Image:
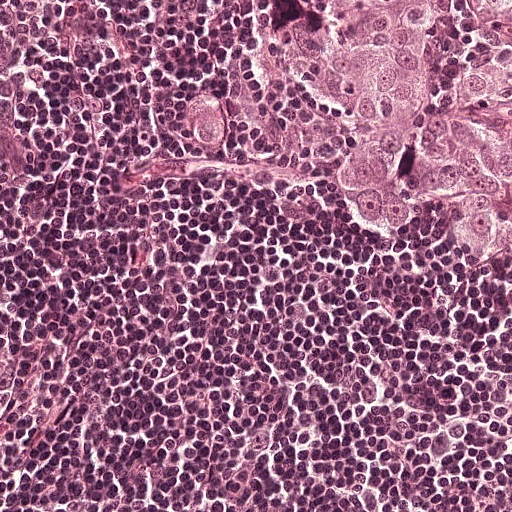
A 0.25-mm field of an H&E-stained sentinel lymph node from a breast-cancer patient (whole-slide image), shown at about 20×.
Question:
Is there metastatic carcinoma in this field?
Answer:
Yes.
The outlined metastatic tumour's edge, as a closed clockwise path of 8 points: (511, 0), (511, 323), (482, 278), (322, 226), (246, 164), (202, 144), (180, 100), (254, 4).
About 25% of the image area is annotated as tumour.